Question: 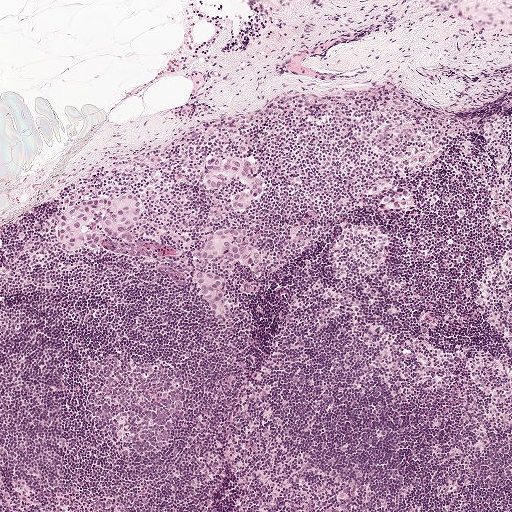
H&E-stained section of a sentinel lymph node (breast cancer), from a whole-slide image, viewed at about 5×: the field is about 1 mm across.
About how much of this crop is taken up by metastatic carcinoma?

Choices:
 (A) about 50% or more
 (B) about 5% or less
 (C) about 10% to 20%
 (D) none: no tumour is outlined
 (E) about 25% to 45%

Answer: (B) about 5% or less
About 5% of the field is tumour.
Boundaries of seven metastatic tumour regions, simplified and listed clockwise, largest first: region 1: (128, 191), (140, 198), (141, 208), (136, 225), (128, 231), (124, 231), (117, 238), (101, 242), (97, 251), (70, 251), (58, 245), (57, 222), (63, 211), (91, 193), (103, 196); region 2: (208, 154), (242, 156), (254, 161), (265, 182), (262, 196), (238, 210), (234, 209), (229, 203), (234, 194), (244, 187), (243, 182), (231, 176), (217, 191), (208, 190), (203, 186), (200, 179), (203, 171), (202, 162); region 3: (236, 228), (246, 229), (247, 244), (256, 247), (260, 253), (258, 264), (252, 267), (246, 267), (224, 256), (214, 261), (204, 260), (202, 250), (205, 242), (220, 230); region 4: (192, 269), (216, 274), (224, 279), (224, 313), (222, 320), (214, 318), (195, 280), (187, 274); region 5: (393, 126), (408, 126), (411, 128), (411, 133), (405, 139), (394, 146), (385, 146), (376, 145), (373, 140), (376, 134); region 6: (402, 188), (406, 188), (410, 192), (410, 205), (402, 208), (391, 208), (383, 204), (381, 199), (384, 195), (396, 195); region 7: (388, 99), (400, 99), (416, 104), (421, 112), (421, 114), (417, 116), (410, 114), (403, 110), (396, 109), (387, 102).